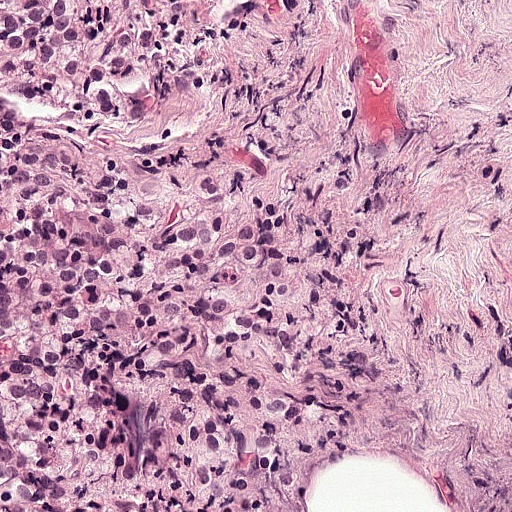
A 0.25-mm field of an H&E-stained sentinel lymph node from a breast-cancer patient (whole-slide image), shown at about 20×.
This field holds annotated metastatic tumour.
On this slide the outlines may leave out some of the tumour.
The outlined metastatic tumour's edge, as a closed clockwise path of 14 points: (0, 0), (406, 0), (372, 101), (348, 150), (322, 172), (358, 149), (369, 170), (390, 170), (390, 180), (474, 232), (494, 232), (504, 253), (511, 511), (0, 511).
About 90% of the image area is annotated as tumour.